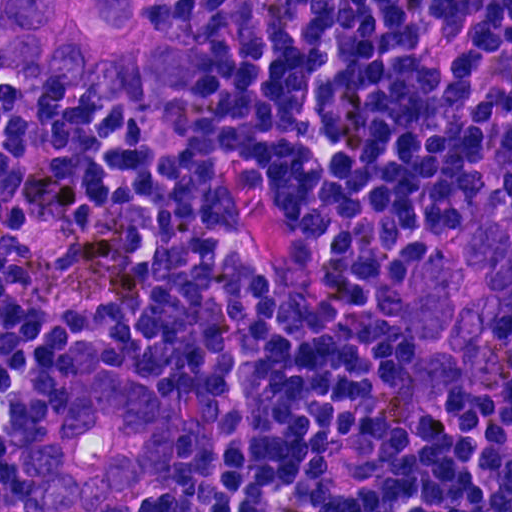
This is a crop of a whole-slide image: an H&E-stained breast-cancer sentinel lymph node section at roughly 40× magnification (the crop spans about 0.12 mm).
Three metastatic tumour regions, each outlined as a closed clockwise path in crop pixels (x, y), largest first: region 1: (72, 321), (139, 377), (176, 399), (185, 440), (169, 479), (123, 511), (44, 511), (23, 490), (19, 446), (62, 401), (52, 361); region 2: (474, 210), (511, 213), (511, 351), (487, 385), (452, 409), (410, 410), (396, 370), (392, 326), (400, 282), (441, 236); region 3: (0, 0), (148, 0), (179, 31), (203, 70), (173, 98), (131, 104), (48, 81), (11, 58), (0, 46).
About 20% of this field is tumour.